Image:
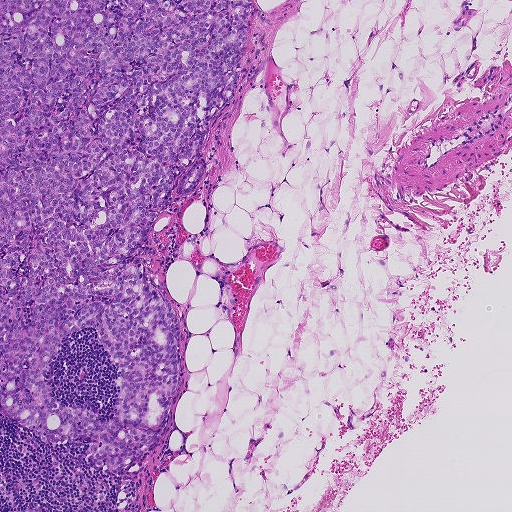
This is a crop of a whole-slide image: an H&E-stained breast-cancer sentinel lymph node section at roughly 5× magnification (the crop spans about 0.93 mm).
Question:
Trace the edge of each tumour region in this crop, as (x, y) pixel points.
Answer:
Outlines of two tumour regions, largest first (closed clockwise paths, crop pixels): region 1: (0, 0), (251, 0), (236, 90), (200, 146), (196, 191), (178, 196), (175, 187), (125, 260), (161, 263), (179, 327), (181, 384), (156, 451), (141, 473), (104, 473), (86, 465), (95, 442), (57, 446), (7, 418); region 2: (206, 228), (210, 248), (214, 257), (221, 263), (231, 264), (240, 262), (226, 276), (234, 293), (235, 312), (232, 321), (219, 319), (216, 305), (218, 303), (220, 284), (206, 275), (196, 276), (188, 260), (178, 258), (178, 248), (184, 241), (188, 233), (193, 236), (202, 236).
Region 1 encloses a non-tumour hole of about 5% of its area.
About 30% of the image area is annotated as tumour.